This is a crop of a whole-slide image: an H&E-stained breast-cancer sentinel lymph node section at roughly 5× magnification (the crop spans about 0.93 mm).
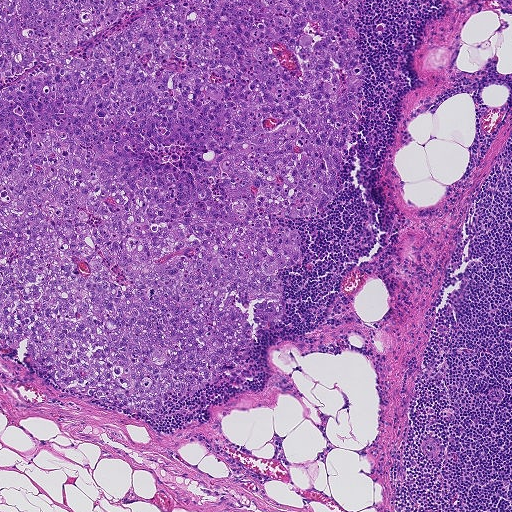
Question: Is any metastatic breast cancer visible in this crop?
Answer: Yes.
Metastatic tumour outline, simplified to 20 points and listed clockwise in crop pixels (x, y): (0, 0), (363, 0), (354, 25), (361, 114), (326, 210), (272, 214), (272, 225), (302, 242), (293, 267), (276, 274), (282, 317), (246, 346), (253, 378), (170, 391), (150, 416), (60, 388), (30, 363), (28, 339), (21, 349), (2, 345).
About 45% of this field is tumour.